H&E-stained section of a sentinel lymph node (breast cancer), from a whole-slide image, viewed at about 20×: the field is about 0.25 mm across.
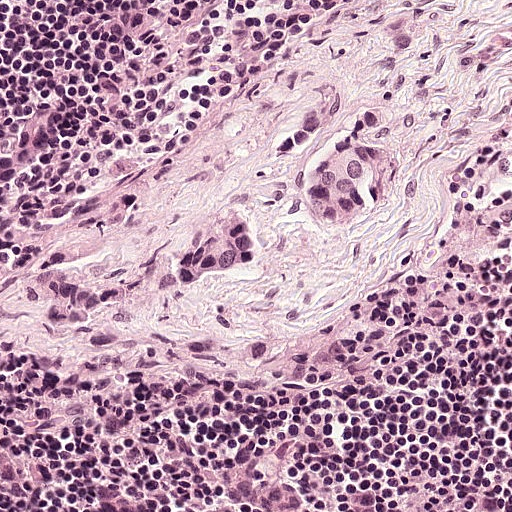
Question: Where is the metastatic tumour in this field? Give each region's outline as (x, y) pixel points.
Answer: Two metastatic tumour regions, each outlined as a closed clockwise path in crop pixels (x, y), largest first: region 1: (242, 214), (256, 220), (262, 244), (260, 256), (244, 266), (216, 271), (196, 287), (182, 293), (162, 290), (158, 283), (162, 260), (174, 252), (184, 238), (197, 228); region 2: (339, 142), (355, 152), (361, 152), (368, 162), (368, 189), (372, 193), (372, 208), (359, 223), (351, 225), (340, 225), (316, 214), (307, 194), (306, 178), (312, 164), (332, 152).
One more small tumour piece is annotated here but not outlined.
The annotated tumour makes up about 5% of the crop.